This is a crop of a whole-slide image: an H&E-stained breast-cancer sentinel lymph node section at roughly 10× magnification (the crop spans about 0.5 mm).
Image:
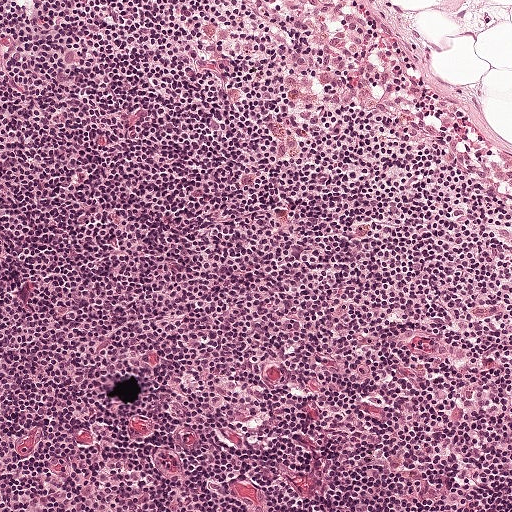
Question:
Is any metastatic breast cancer visible in this crop?
Answer:
No: no metastatic tumour is outlined anywhere in this field.